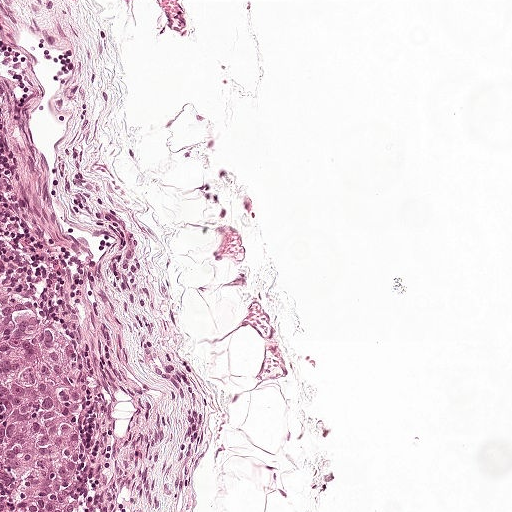
Lymph node section stained with H&E, from a whole-slide image of a breast-cancer sentinel node. Magnification about 10×, about 0.5 mm across the frame.
Metastatic tumour outline, simplified to 8 points and listed clockwise in crop pixels (x, y): (0, 299), (28, 300), (68, 325), (87, 355), (88, 511), (0, 511), (0, 419), (6, 417).
About 5% of the image area is annotated as tumour.